A 0.5-mm field of an H&E-stained sentinel lymph node from a breast-cancer patient (whole-slide image), shown at about 10×.
Image:
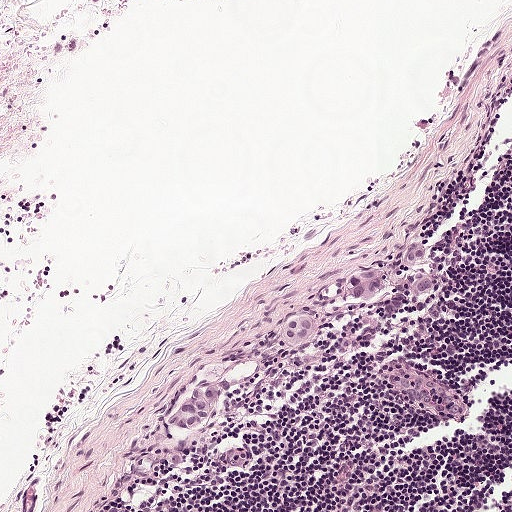
Question:
Is any metastatic breast cancer visible in this crop?
Answer:
Yes.
Outlines of three tumour regions, largest first (closed clockwise paths, crop pixels): region 1: (422, 244), (426, 245), (432, 253), (433, 260), (420, 266), (395, 268), (391, 274), (394, 280), (403, 281), (431, 276), (437, 281), (438, 292), (427, 298), (414, 299), (390, 289), (374, 300), (358, 302), (345, 296), (344, 279), (346, 274); region 2: (229, 377), (232, 379), (233, 385), (231, 392), (224, 395), (222, 402), (216, 410), (209, 413), (204, 424), (180, 432), (170, 432), (164, 430), (164, 420), (171, 410), (183, 402), (201, 382); region 3: (310, 312), (320, 315), (321, 332), (315, 346), (302, 350), (293, 350), (286, 347), (282, 340), (284, 318), (292, 314).
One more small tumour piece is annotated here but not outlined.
Tumour covers about 5% of the frame.